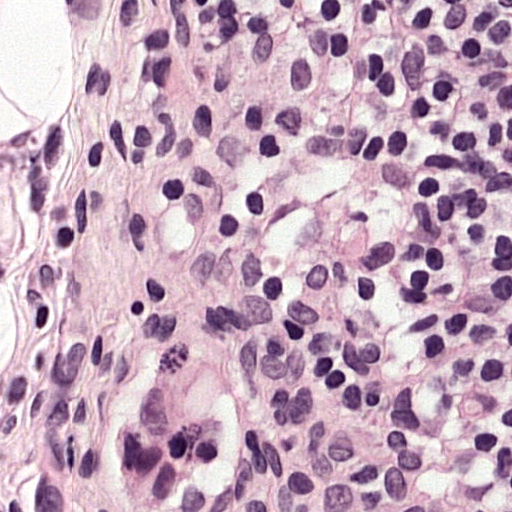
This is a crop of a whole-slide image: an H&E-stained breast-cancer sentinel lymph node section at roughly 40× magnification (the crop spans about 0.12 mm).
One metastatic tumour region; its boundary, reduced to 10 corners and listed clockwise: (179, 332), (218, 358), (240, 430), (226, 495), (205, 511), (138, 511), (122, 499), (119, 425), (129, 388), (150, 358).
About 5% of the image area is annotated as tumour.